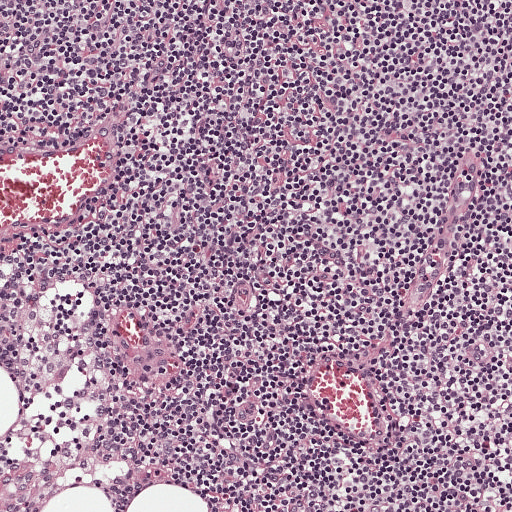
This is a crop of a whole-slide image: an H&E-stained breast-cancer sentinel lymph node section at roughly 10× magnification (the crop spans about 0.5 mm).